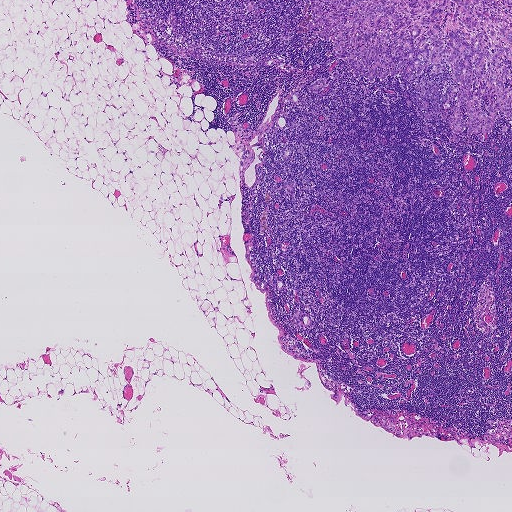
H&E-stained section of a sentinel lymph node (breast cancer), from a whole-slide image, viewed at about 2.5×: the field is about 1.9 mm across.
Boundaries of four metastatic tumour regions, simplified and listed clockwise, largest first: region 1: (511, 0), (511, 126), (503, 135), (498, 116), (484, 142), (468, 137), (466, 125), (454, 142), (449, 116), (424, 119), (406, 102), (418, 94), (415, 75), (371, 84), (349, 73), (332, 39), (316, 27), (307, 32), (310, 3); region 2: (295, 309), (298, 309), (311, 314), (314, 320), (314, 328), (301, 332), (296, 328), (291, 323); region 3: (266, 272), (271, 274), (274, 272), (277, 274), (284, 285), (284, 292), (277, 296), (274, 292), (272, 286), (264, 281), (264, 274); region 4: (320, 77), (326, 77), (326, 82), (326, 87), (323, 91), (318, 93), (313, 93), (309, 91), (308, 86).
About 10% of this field is tumour.